Question: 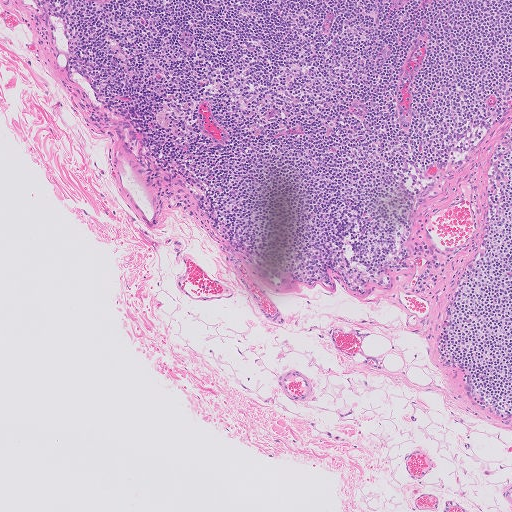
At roughly what magnification is this field shown?

Choices:
 (A) about 10×
 (B) about 5×
 (C) about 2.5×
 (D) about 40×
 (E) about 20×

Answer: (B) about 5×
This is a crop of a whole-slide image: an H&E-stained breast-cancer sentinel lymph node section at roughly 5× magnification (the crop spans about 1.0 mm).